Question: 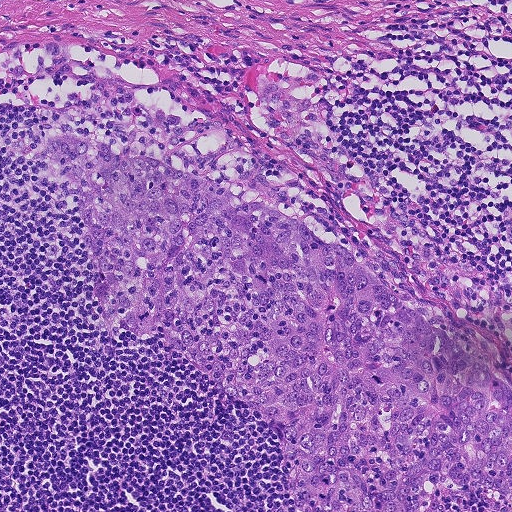
A 0.46-mm field of an H&E-stained sentinel lymph node from a breast-cancer patient (whole-slide image), shown at about 10×.
About how much of this crop is taken up by metastatic carcinoma?

Choices:
 (A) none: no tumour is outlined
 (B) about 25% to 45%
 (C) about 10% to 20%
 (D) about 50% or more
 (E) about 5% or less

Answer: (B) about 25% to 45%
About 35% of the field is tumour.
Metastatic tumour outline, simplified to 12 points and listed clockwise in crop pixels (x, y): (75, 129), (117, 154), (326, 226), (511, 383), (511, 511), (300, 511), (270, 426), (173, 351), (105, 327), (77, 197), (40, 163), (37, 139).